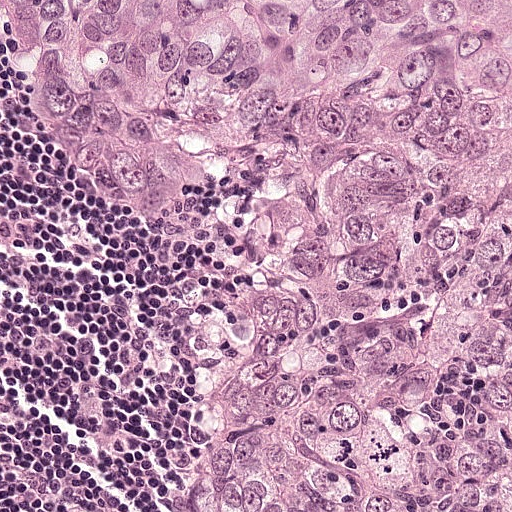
A 0.25-mm field of an H&E-stained sentinel lymph node from a breast-cancer patient (whole-slide image), shown at about 20×.
The outlined metastatic tumour's edge, as a closed clockwise path of 11 points: (0, 0), (511, 0), (511, 511), (159, 511), (186, 444), (199, 344), (264, 178), (194, 244), (140, 239), (75, 213), (20, 144).
About 75% of this field is tumour.